This is a crop of a whole-slide image: an H&E-stained breast-cancer sentinel lymph node section at roughly 20× magnification (the crop spans about 0.25 mm).
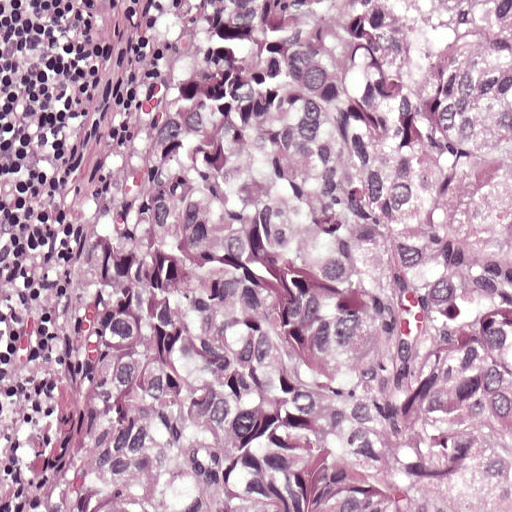
One metastatic tumour region; its boundary, reduced to 5 corners and listed clockwise: (192, 0), (511, 0), (511, 511), (0, 511), (0, 389).
About 85% of this field is tumour.